This is a crop of a whole-slide image: an H&E-stained breast-cancer sentinel lymph node section at roughly 5× magnification (the crop spans about 0.93 mm).
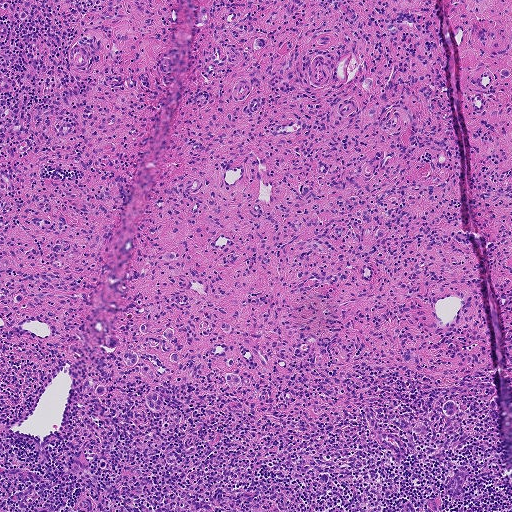
Boundaries of four metastatic tumour regions, simplified and listed clockwise, largest first: region 1: (126, 352), (132, 352), (138, 355), (139, 361), (151, 368), (152, 374), (146, 376), (140, 372), (137, 366), (131, 368), (125, 366), (122, 357); region 2: (154, 393), (164, 401), (164, 408), (158, 412), (152, 412), (146, 400), (148, 394); region 3: (227, 373), (234, 373), (239, 376), (240, 382), (236, 388), (230, 387), (226, 383), (222, 376); region 4: (451, 400), (456, 403), (457, 409), (455, 415), (448, 416), (442, 407), (444, 401).
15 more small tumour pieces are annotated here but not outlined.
Under 5% of the image area is annotated as tumour.